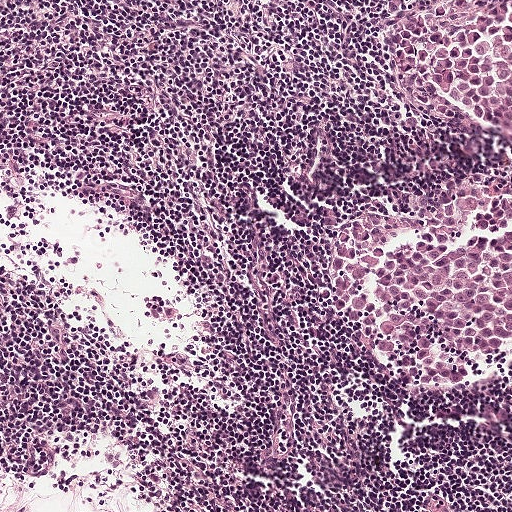
Lymph node section stained with H&E, from a whole-slide image of a breast-cancer sentinel node. Magnification about 10×, about 0.5 mm across the frame.
This field holds annotated metastatic tumour.
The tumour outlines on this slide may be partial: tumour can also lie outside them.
Outlines of two tumour regions, largest first (closed clockwise paths, crop pixels): region 1: (511, 226), (511, 348), (493, 360), (467, 361), (422, 319), (369, 301), (378, 267), (398, 247), (416, 239), (462, 239); region 2: (511, 0), (511, 103), (479, 114), (440, 112), (380, 60), (378, 43), (388, 28), (407, 16), (479, 2).
The annotated tumour makes up about 10% of the crop.